This is a crop of a whole-slide image: an H&E-stained breast-cancer sentinel lymph node section at roughly 10× magnification (the crop spans about 0.5 mm).
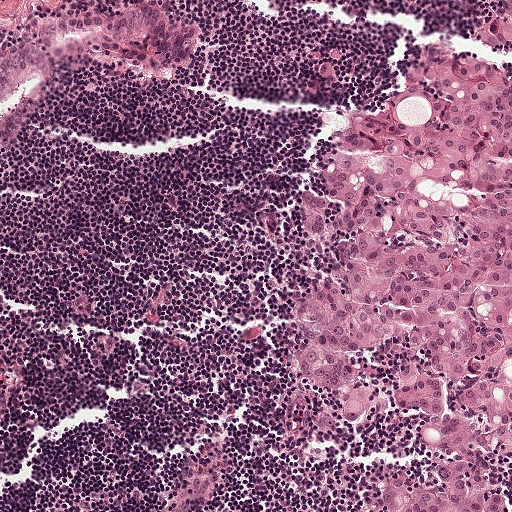
Metastatic tumour is annotated in this field.
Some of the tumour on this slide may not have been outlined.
Outlines of three tumour regions, largest first (closed clockwise paths, crop pixels): region 1: (478, 58), (510, 74), (511, 511), (372, 511), (390, 473), (432, 488), (442, 442), (380, 394), (360, 434), (306, 425), (312, 390), (274, 346), (293, 296), (320, 270), (295, 202), (342, 129), (394, 106), (408, 124), (430, 122), (432, 99), (403, 103), (435, 66); region 2: (11, 72), (26, 78), (30, 87), (38, 95), (38, 105), (37, 112), (24, 132), (0, 142), (0, 75); region 3: (502, 0), (511, 0), (511, 49), (510, 48), (504, 46), (504, 44), (502, 44), (500, 40), (498, 38), (498, 36), (497, 35), (496, 21), (497, 20), (497, 8), (502, 3).
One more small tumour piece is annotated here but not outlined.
About 30% of the image area is annotated as tumour.